Question: 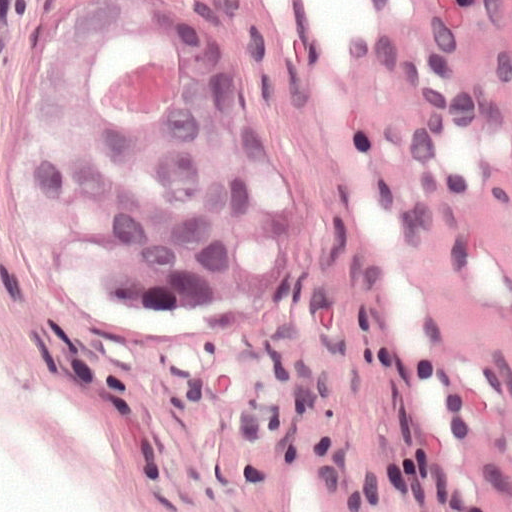
Which magnification is this H&E lymph node field most likely shown at?

Choices:
 (A) about 2.5×
 (B) about 20×
 (C) about 40×
 (D) about 10×
 (E) about 5×

Answer: (C) about 40×
H&E-stained section of a sentinel lymph node (breast cancer), from a whole-slide image, viewed at about 40×: the field is about 0.12 mm across.
Metastatic tumour outline, simplified to 8 points and listed clockwise in crop pixels (x, y): (86, 0), (190, 0), (293, 51), (333, 199), (251, 327), (100, 357), (0, 254), (9, 93).
About 35% of the image area is annotated as tumour.